A 1-mm field of an H&E-stained sentinel lymph node from a breast-cancer patient (whole-slide image), shown at about 5×.
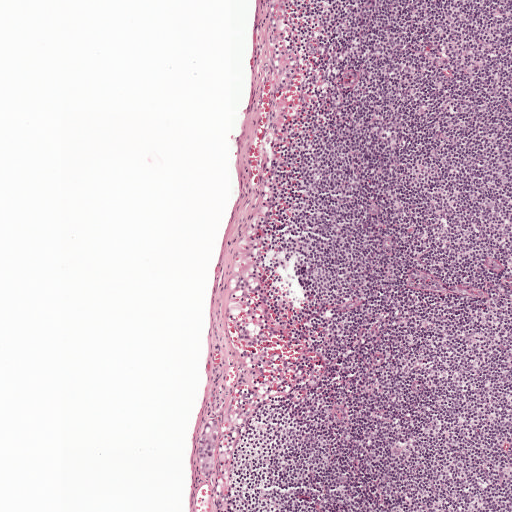
Metastatic tumour outline, simplified to 9 points and listed clockwise in crop pixels (x, y): (213, 417), (218, 423), (220, 448), (214, 472), (207, 480), (200, 475), (197, 463), (199, 438), (204, 426).
Under 5% of the image area is annotated as tumour.